Image:
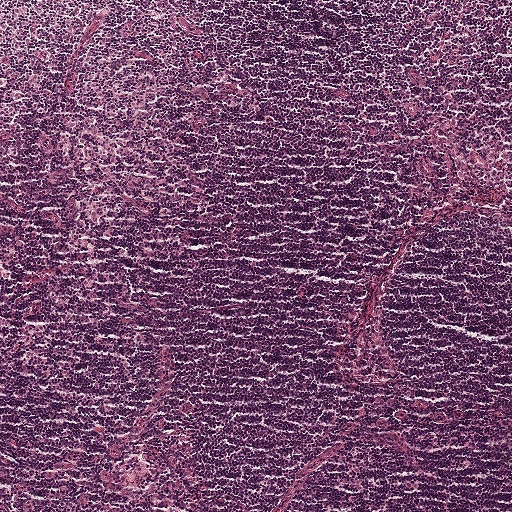
H&E-stained section of a sentinel lymph node (breast cancer), from a whole-slide image, viewed at about 5×: the field is about 1 mm across.
Question:
Is there metastatic carcinoma in this field?
Answer:
No. No metastatic tumour is outlined in this field.